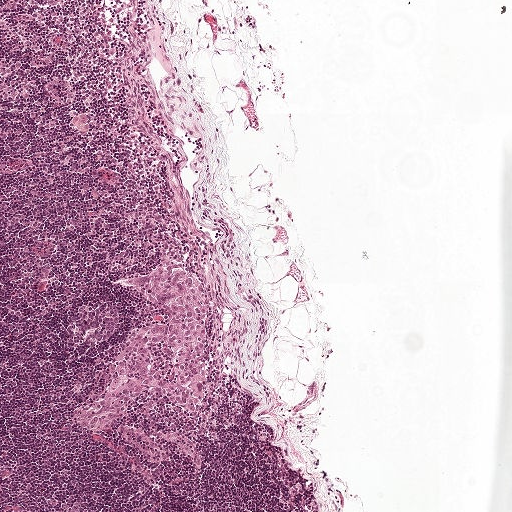
A 1-mm field of an H&E-stained sentinel lymph node from a breast-cancer patient (whole-slide image), shown at about 5×.
Question: Which parts of this field are metastatic tumour? Answer with the outline of each region, in pixels.
Answer: Metastatic tumour outline, simplified to 18 points and listed clockwise in crop pixels (x, y): (165, 262), (189, 268), (209, 289), (213, 394), (206, 405), (184, 411), (150, 388), (116, 425), (103, 432), (92, 432), (75, 422), (73, 414), (105, 390), (133, 335), (146, 326), (168, 321), (158, 303), (126, 279).
About 5% of the image area is annotated as tumour.

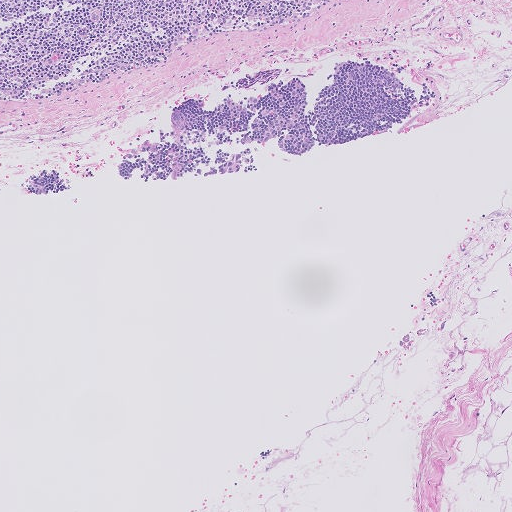
This is a crop of a whole-slide image: an H&E-stained breast-cancer sentinel lymph node section at roughly 5× magnification (the crop spans about 1.0 mm).
Question: Which parts of this field are metastatic tumour? Answer with the outline of each region, in pixels.
Answer: Two metastatic tumour regions, each outlined as a closed clockwise path in crop pixels (x, y), largest first: region 1: (290, 64), (289, 73), (257, 91), (232, 93), (216, 89), (225, 80), (260, 68); region 2: (236, 152), (256, 152), (256, 163), (246, 165), (232, 176), (208, 178), (190, 176), (196, 166), (202, 168).
Tumour covers under 5% of the frame.

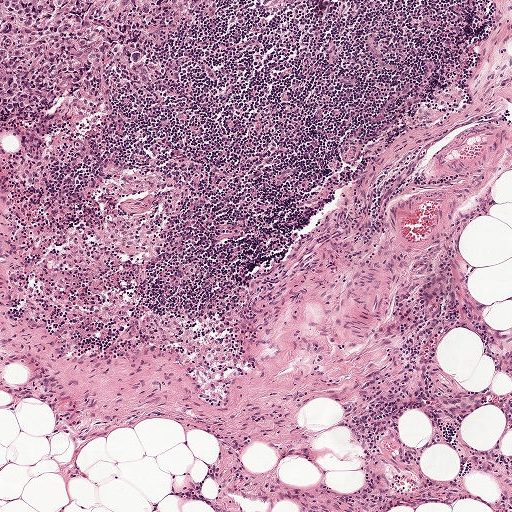
Lymph node section stained with H&E, from a whole-slide image of a breast-cancer sentinel node. Magnification about 5×, about 1 mm across the frame.
Question: Which parts of this field are metastatic tumour? Answer with the outline of each region, in pixels.
Answer: One metastatic tumour region; its boundary, reduced to 7 corners and listed clockwise: (0, 0), (246, 0), (207, 19), (177, 66), (38, 129), (18, 132), (1, 128).
About 10% of this field is tumour.

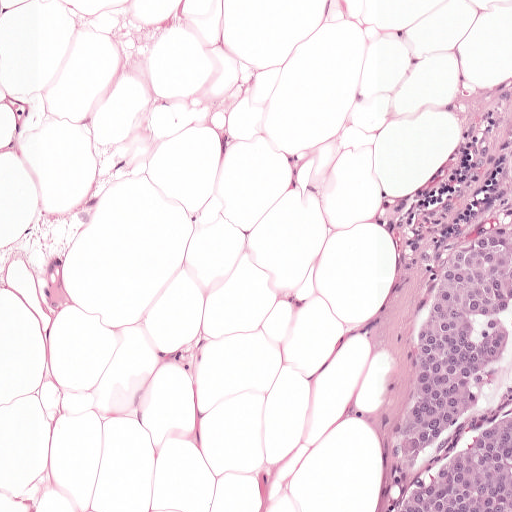
H&E-stained section of a sentinel lymph node (breast cancer), from a whole-slide image, viewed at about 10×: the field is about 0.5 mm across.
Question: Which parts of this field are metastatic tumour? Answer with the outline of each region, in pixels.
Answer: One metastatic tumour region; its boundary, reduced to 9 corners and listed clockwise: (511, 103), (511, 511), (384, 511), (386, 457), (397, 427), (395, 368), (414, 265), (472, 174), (487, 123).
About 15% of the image area is annotated as tumour.